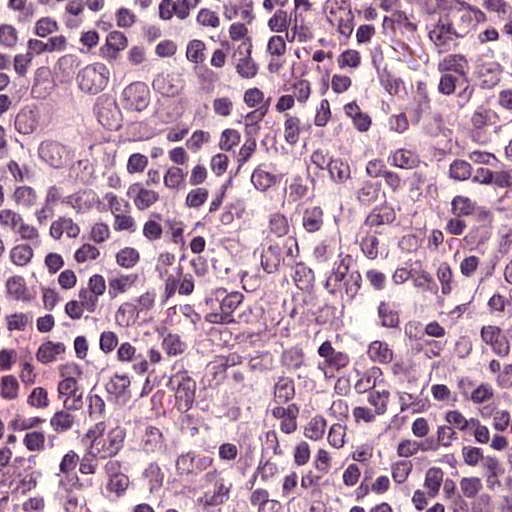
This is a crop of a whole-slide image: an H&E-stained breast-cancer sentinel lymph node section at roughly 40× magnification (the crop spans about 0.12 mm).
Tumour region outline (a closed clockwise path, crop pixels): (54, 42), (110, 57), (171, 56), (196, 79), (189, 129), (147, 149), (120, 149), (91, 182), (54, 175), (39, 164), (17, 135), (12, 110), (21, 79).
About 5% of this field is tumour.